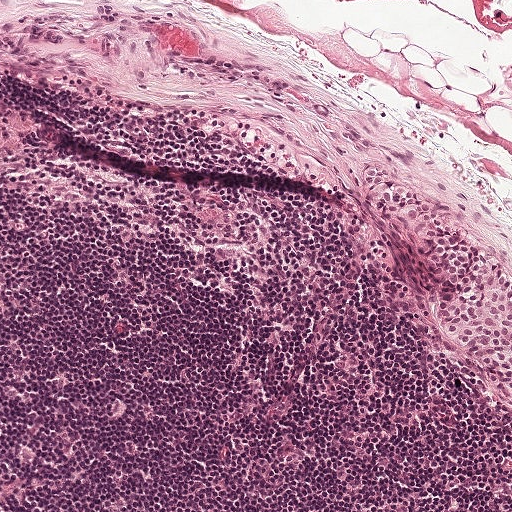
H&E-stained section of a sentinel lymph node (breast cancer), from a whole-slide image, viewed at about 10×: the field is about 0.5 mm across.
Metastatic tumour outline, simplified to 14 points and listed clockwise in crop pixels (x, y): (375, 169), (395, 176), (432, 202), (466, 240), (511, 276), (511, 415), (498, 403), (495, 392), (470, 356), (449, 342), (425, 257), (404, 233), (386, 224), (362, 176).
The annotated tumour makes up about 5% of the crop.